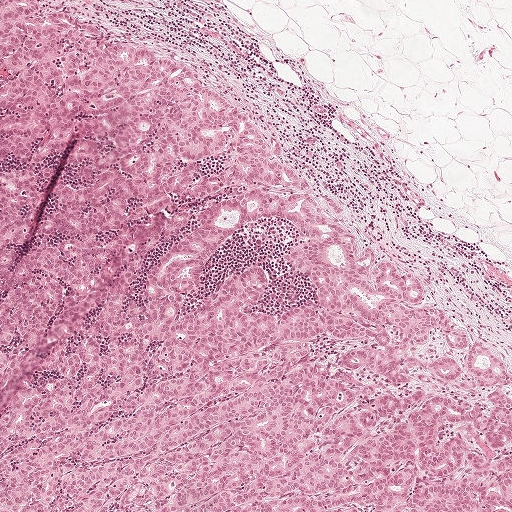
H&E-stained section of a sentinel lymph node (breast cancer), from a whole-slide image, viewed at about 5×: the field is about 1 mm across.
This field holds annotated metastatic tumour.
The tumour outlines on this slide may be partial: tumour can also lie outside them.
The outlined metastatic tumour's edge, as a closed clockwise path of 23 points: (306, 192), (364, 247), (420, 276), (426, 301), (467, 336), (496, 344), (511, 382), (511, 511), (0, 511), (0, 425), (63, 370), (92, 314), (134, 287), (201, 303), (229, 273), (260, 267), (256, 310), (316, 304), (285, 219), (229, 239), (188, 292), (146, 273), (231, 193).
About 45% of the image area is annotated as tumour.